Image:
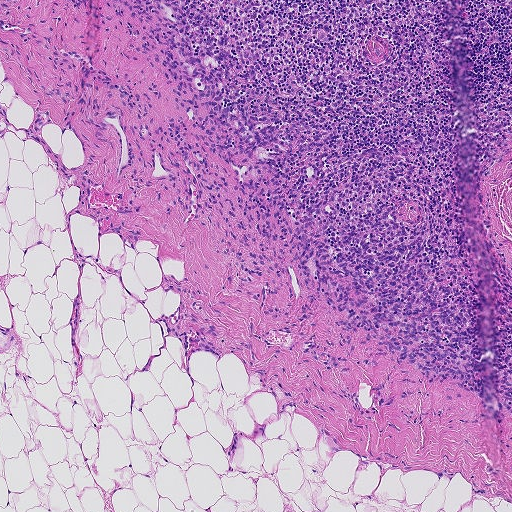
Lymph node section stained with H&E, from a whole-slide image of a breast-cancer sentinel node. Magnification about 5×, about 0.93 mm across the frame.
Question:
Does this lymph node field contain metastatic tumour?
Answer:
No: no metastatic tumour is outlined anywhere in this field.